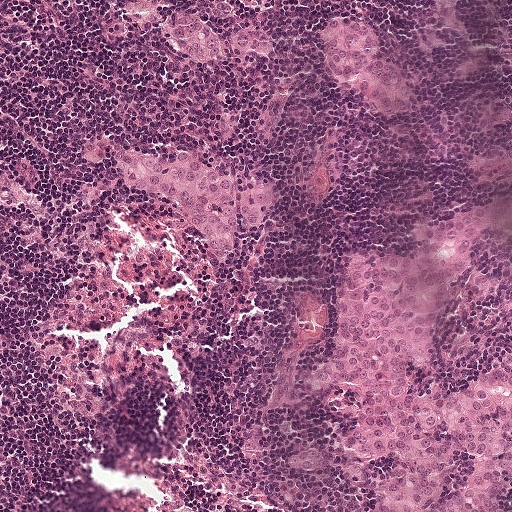
This is a crop of a whole-slide image: an H&E-stained breast-cancer sentinel lymph node section at roughly 10× magnification (the crop spans about 0.5 mm).
Question: Is there metastatic carcinoma in this field?
Answer: Yes.
Outlines of four tumour regions, largest first (closed clockwise paths, crop pixels): region 1: (511, 190), (511, 236), (473, 253), (496, 294), (440, 313), (425, 354), (442, 390), (511, 371), (511, 490), (498, 511), (443, 511), (470, 453), (446, 464), (420, 511), (364, 511), (400, 471), (347, 457), (336, 431), (352, 393), (311, 380), (344, 252), (407, 251), (413, 226), (454, 200); region 2: (117, 144), (143, 148), (166, 162), (178, 152), (184, 152), (234, 186), (267, 184), (270, 197), (264, 217), (252, 227), (232, 229), (229, 256), (220, 262), (211, 262), (171, 202), (131, 190), (115, 175), (109, 152); region 3: (347, 19), (366, 32), (375, 43), (373, 58), (390, 64), (412, 82), (415, 112), (399, 120), (392, 119), (354, 92), (329, 81), (323, 73), (318, 52), (321, 26), (327, 20); region 4: (174, 10), (181, 11), (196, 18), (209, 27), (219, 38), (222, 52), (221, 58), (211, 64), (203, 64), (190, 63), (174, 54), (157, 28), (159, 17), (164, 12), (176, 11).
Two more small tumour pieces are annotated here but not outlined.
Tumour covers about 20% of the frame.